Question: 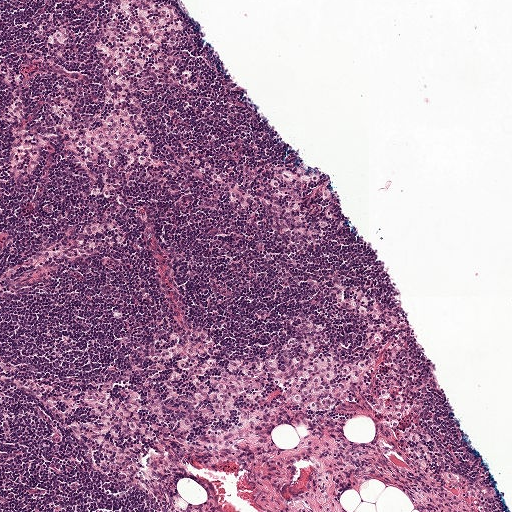
At roughly what magnification is this field shown?

Choices:
 (A) about 20×
 (B) about 10×
 (C) about 2.5×
 (D) about 5×
 (E) about 40×

Answer: (D) about 5×
Lymph node section stained with H&E, from a whole-slide image of a breast-cancer sentinel node. Magnification about 5×, about 1 mm across the frame.